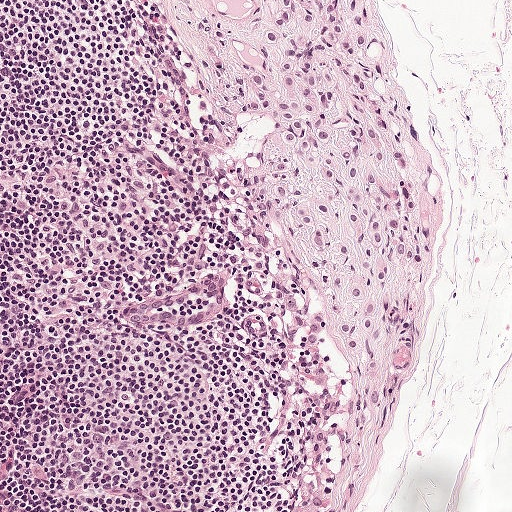
H&E-stained section of a sentinel lymph node (breast cancer), from a whole-slide image, viewed at about 10×: the field is about 0.5 mm across.
Tumour region outline (a closed clockwise path, crop pixels): (254, 0), (369, 0), (366, 49), (399, 92), (406, 160), (430, 236), (416, 272), (385, 271), (391, 323), (374, 408), (365, 417), (334, 345), (301, 344), (302, 324), (328, 309), (327, 278), (266, 190), (273, 126), (238, 80), (259, 52), (248, 36), (260, 18).
About 15% of the image area is annotated as tumour.